Question: 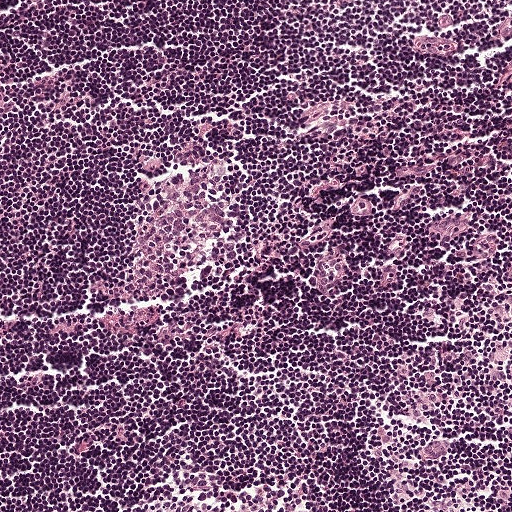
At roughly what magnification is this field shown?

Choices:
 (A) about 2.5×
 (B) about 5×
 (C) about 10×
 (D) about 40×
 (E) about 20×

Answer: (C) about 10×
H&E-stained section of a sentinel lymph node (breast cancer), from a whole-slide image, viewed at about 10×: the field is about 0.5 mm across.